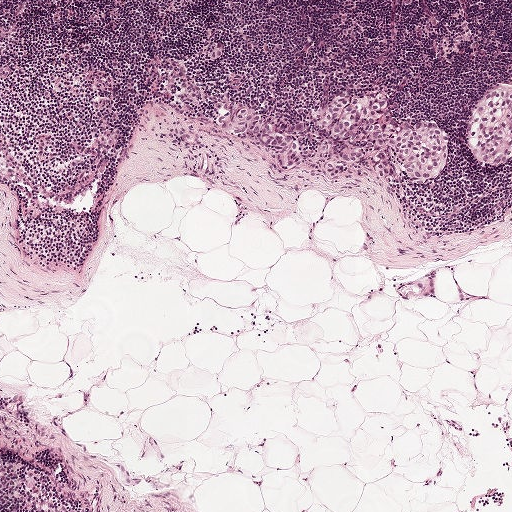
This is a crop of a whole-slide image: an H&E-stained breast-cancer sentinel lymph node section at roughly 5× magnification (the crop spans about 1 mm).
Boundaries of three metastatic tumour regions, simplified and listed clockwise, largest first: region 1: (366, 87), (391, 96), (397, 121), (429, 121), (448, 130), (448, 157), (433, 182), (419, 184), (406, 179), (398, 185), (387, 184), (370, 153), (354, 163), (341, 178), (331, 180), (322, 174), (317, 159), (314, 113), (320, 104), (346, 88); region 2: (502, 81), (511, 83), (511, 157), (497, 166), (485, 167), (471, 159), (469, 155), (468, 134), (473, 112), (480, 103), (486, 87); region 3: (248, 101), (277, 121), (303, 119), (304, 131), (295, 134), (298, 135), (304, 149), (302, 163), (291, 166), (281, 166), (276, 157), (266, 148), (233, 135), (219, 126), (216, 121), (219, 112).
Tumour covers about 5% of the frame.